A 0.5-mm field of an H&E-stained sentinel lymph node from a breast-cancer patient (whole-slide image), shown at about 10×.
Question: 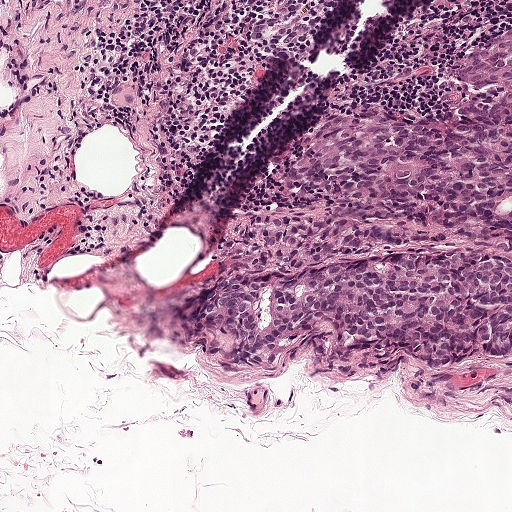
Estimate the proportion of this field that is metastatic tumour.

Choices:
 (A) about 10% to 20%
 (B) about 5% or less
 (C) none: no tumour is outlined
 (D) about 25% to 45%
 (E) about 50% or more

Answer: (A) about 10% to 20%
About 20% of the field is tumour.
Tumour region outline (a closed clockwise path, crop pixels): (511, 28), (511, 353), (430, 368), (407, 352), (372, 373), (328, 368), (330, 321), (316, 318), (238, 365), (218, 354), (222, 290), (334, 256), (498, 242), (330, 188), (297, 169), (294, 154), (326, 120), (442, 116), (458, 104), (449, 71).